H&E-stained section of a sentinel lymph node (breast cancer), from a whole-slide image, viewed at about 5×: the field is about 1 mm across.
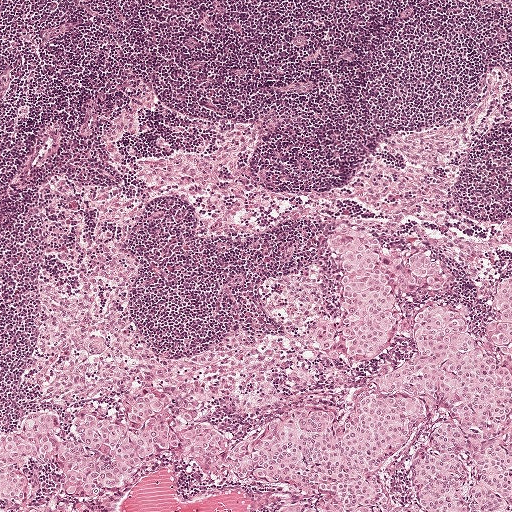
Boundaries of two metastatic tumour regions, simplified and listed clockwise, largest first: region 1: (511, 275), (511, 511), (278, 511), (322, 499), (297, 483), (226, 478), (159, 453), (120, 511), (0, 511), (0, 426), (16, 416), (117, 410), (186, 386), (198, 401), (191, 429), (252, 431), (311, 406), (342, 423), (391, 366), (412, 317), (448, 304), (475, 332), (492, 285); region 2: (352, 220), (372, 228), (380, 244), (392, 251), (429, 248), (438, 254), (445, 272), (447, 284), (442, 289), (392, 297), (394, 321), (388, 339), (376, 355), (360, 362), (348, 361), (341, 351), (335, 318), (340, 306), (336, 273), (325, 246), (328, 227), (338, 221).
Tumour covers about 25% of the frame.